Image:
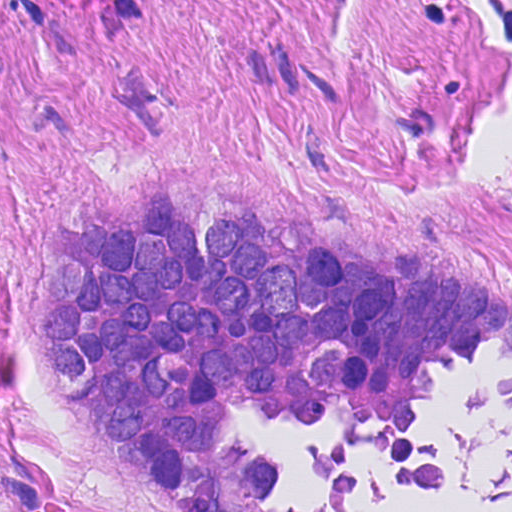
This is a crop of a whole-slide image: an H&E-stained breast-cancer sentinel lymph node section at roughly 40× magnification (the crop spans about 0.12 mm).
Question:
Outline the metastatic carcinoma in this image, as closed paths of (x, y) pixel coordinates.
Answer:
Tumour region outline (a closed clockwise path, crop pixels): (142, 159), (372, 257), (434, 251), (511, 300), (511, 511), (178, 511), (96, 458), (59, 408), (30, 346), (24, 285), (44, 227), (84, 179).
Tumour covers about 50% of the frame.